This is a crop of a whole-slide image: an H&E-stained breast-cancer sentinel lymph node section at roughly 10× magnification (the crop spans about 0.46 mm).
Question: 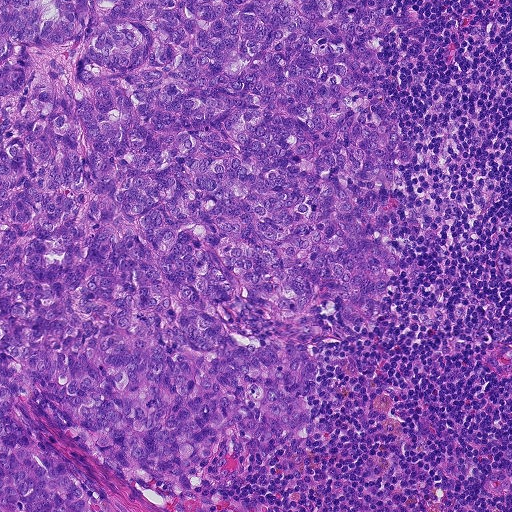
Estimate the proportion of this field that is metastatic tumour.

Choices:
 (A) about 25% to 45%
 (B) about 10% to 20%
 (C) about 50% or more
 (D) about 5% or less
 (E) none: no tumour is outlined

Answer: (C) about 50% or more
About 65% of the field is tumour.
One metastatic tumour region; its boundary, reduced to 24 corners and listed clockwise: (0, 0), (393, 0), (365, 44), (414, 157), (395, 166), (406, 186), (356, 202), (388, 216), (413, 262), (388, 279), (376, 326), (343, 324), (333, 298), (287, 339), (325, 356), (300, 387), (314, 433), (226, 456), (214, 483), (167, 488), (118, 474), (19, 401), (126, 511), (0, 503).